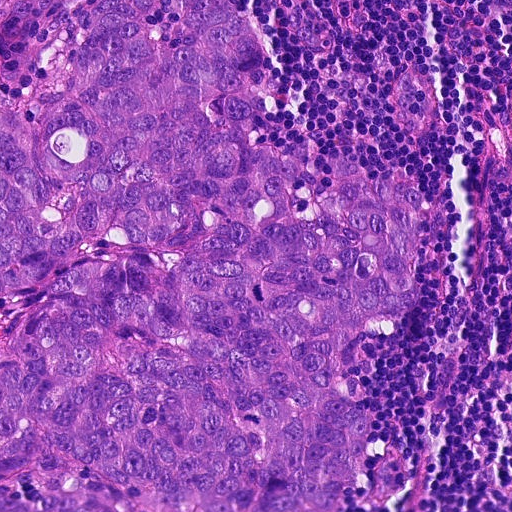
This is a crop of a whole-slide image: an H&E-stained breast-cancer sentinel lymph node section at roughly 20× magnification (the crop spans about 0.23 mm).
Question: Which parts of this field are metastatic tumour? Answer with the outline of each region, in pixels.
Answer: Outlines of two tumour regions, largest first (closed clockwise paths, crop pixels): region 1: (90, 0), (159, 0), (140, 26), (158, 43), (181, 37), (193, 0), (234, 0), (264, 56), (242, 95), (259, 112), (248, 134), (312, 170), (330, 154), (421, 193), (413, 314), (354, 354), (373, 418), (342, 511), (154, 511), (108, 494), (118, 511), (0, 511), (0, 102), (45, 91); region 2: (0, 0), (51, 0), (48, 12), (25, 20), (1, 17).
The annotated tumour makes up about 65% of the crop.